Lymph node section stained with H&E, from a whole-slide image of a breast-cancer sentinel node. Magnification about 10×, about 0.46 mm across the frame.
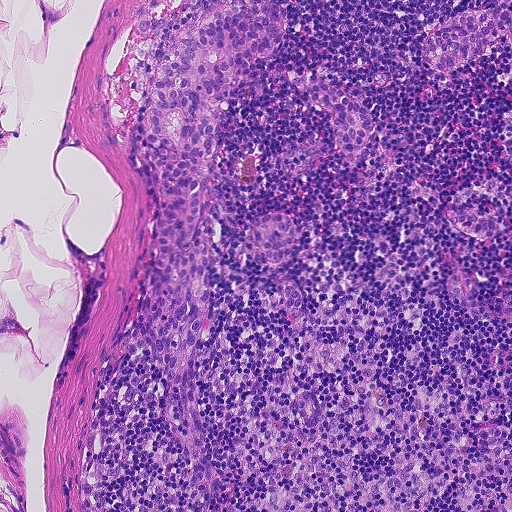
Boundaries of four metastatic tumour regions, simplified and listed clockwise, largest first: region 1: (257, 0), (283, 8), (289, 32), (284, 44), (238, 68), (214, 101), (225, 110), (200, 182), (203, 208), (195, 234), (210, 255), (187, 412), (197, 454), (187, 452), (181, 410), (172, 404), (166, 372), (146, 346), (142, 314), (159, 252), (146, 120), (159, 66), (207, 19); region 2: (488, 9), (511, 13), (511, 29), (483, 46), (470, 59), (454, 70), (444, 70), (427, 61), (422, 52), (429, 34), (459, 13); region 3: (316, 72), (324, 83), (333, 85), (364, 104), (372, 121), (373, 130), (358, 163), (349, 165), (344, 153), (332, 139), (331, 111), (314, 106), (304, 90), (296, 89), (291, 81), (297, 77); region 4: (262, 213), (285, 213), (294, 219), (298, 229), (298, 240), (295, 251), (288, 260), (279, 264), (268, 264), (248, 256), (241, 247), (251, 227), (253, 216).
About 15% of this field is tumour.